Image:
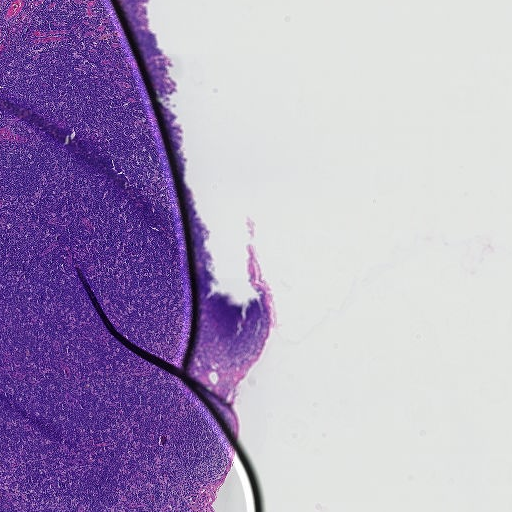
H&E-stained section of a sentinel lymph node (breast cancer), from a whole-slide image, viewed at about 2.5×: the field is about 1.9 mm across.
Question:
Is any metastatic breast cancer visible in this crop?
Answer:
No. No metastatic tumour is outlined in this field.